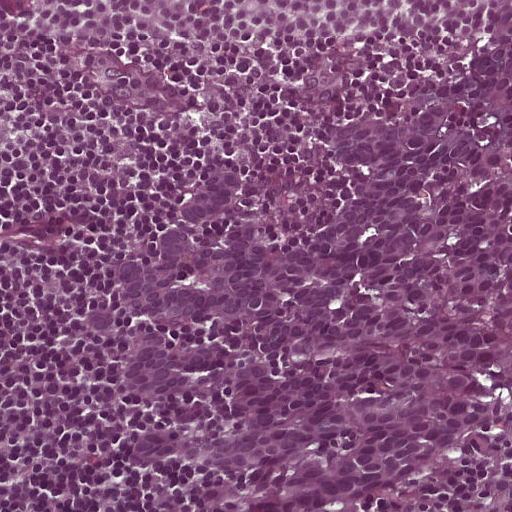
This is a crop of a whole-slide image: an H&E-stained breast-cancer sentinel lymph node section at roughly 20× magnification (the crop spans about 0.25 mm).
Tumour region outline (a closed clockwise path, crop pixels): (511, 0), (511, 444), (387, 511), (190, 511), (122, 448), (93, 354), (66, 326), (67, 292), (188, 174), (244, 146), (250, 213), (273, 240), (336, 203), (323, 128), (399, 102), (428, 69), (480, 42), (494, 3).
Tumour covers about 55% of the frame.